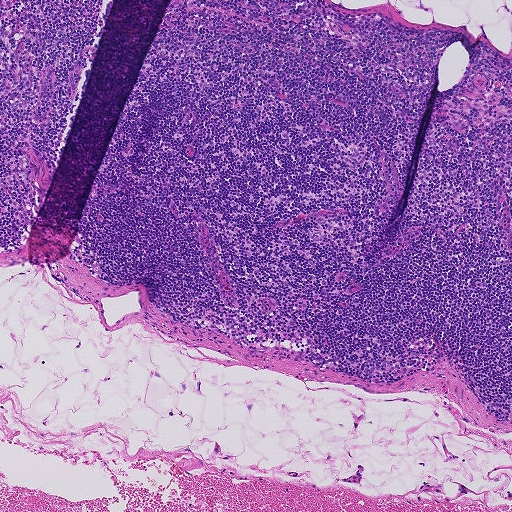
This is a crop of a whole-slide image: an H&E-stained breast-cancer sentinel lymph node section at roughly 5× magnification (the crop spans about 0.93 mm).
Question: Is any metastatic breast cancer visible in this crop?
Answer: No. No metastatic tumour is outlined in this field.